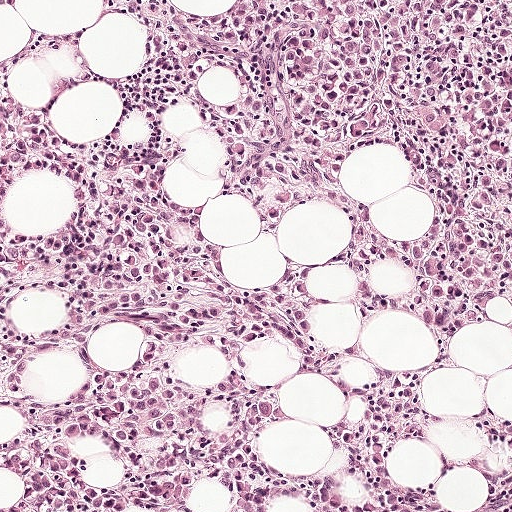
Lymph node section stained with H&E, from a whole-slide image of a breast-cancer sentinel node. Magnification about 10×, about 0.5 mm across the frame.
Metastatic tumour is annotated in this field.
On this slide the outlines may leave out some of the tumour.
The outlined metastatic tumour's edge, as a closed clockwise path of 21 points: (511, 0), (511, 340), (510, 308), (491, 301), (481, 326), (437, 354), (402, 308), (413, 277), (406, 242), (424, 224), (426, 199), (405, 185), (390, 144), (341, 156), (355, 212), (314, 204), (257, 217), (216, 146), (226, 111), (215, 35), (229, 1).
The annotated tumour makes up about 25% of the crop.